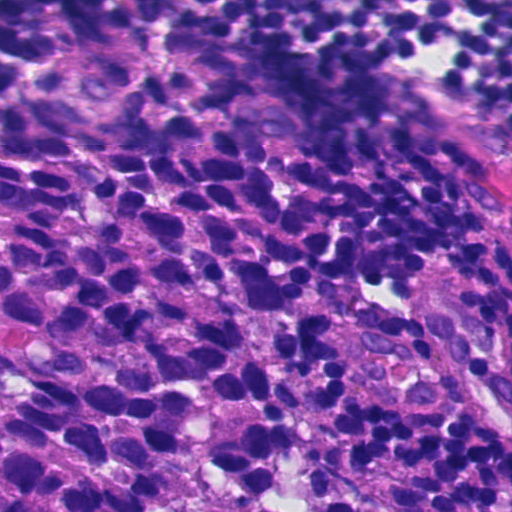
Lymph node section stained with H&E, from a whole-slide image of a breast-cancer sentinel node. Magnification about 40×, about 0.12 mm across the frame.
Outlines of two tumour regions, largest first (closed clockwise paths, crop pixels): region 1: (0, 102), (71, 109), (206, 228), (259, 346), (333, 463), (390, 511), (0, 511); region 2: (0, 0), (127, 0), (209, 39), (288, 96), (350, 196), (294, 267), (226, 250), (172, 185), (162, 131), (37, 89), (0, 53).
About 55% of the image area is annotated as tumour.